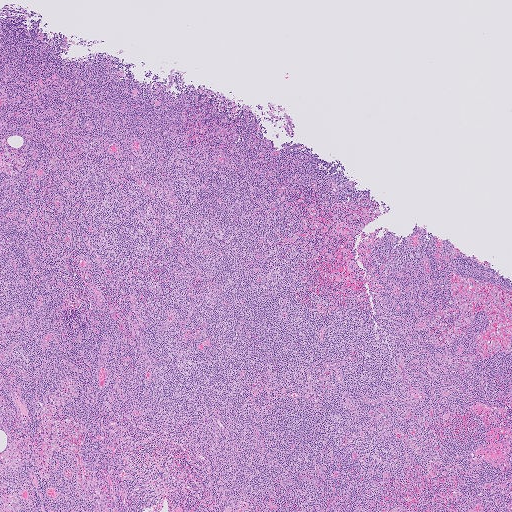
H&E-stained section of a sentinel lymph node (breast cancer), from a whole-slide image, viewed at about 2.5×: the field is about 2.0 mm across.